Image:
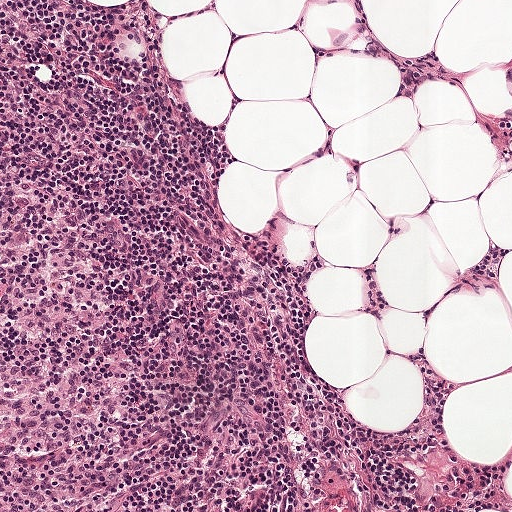
This is a crop of a whole-slide image: an H&E-stained breast-cancer sentinel lymph node section at roughly 10× magnification (the crop spans about 0.5 mm).
Question:
Is there metastatic carcinoma in this field?
Answer:
No: no metastatic tumour is outlined anywhere in this field.